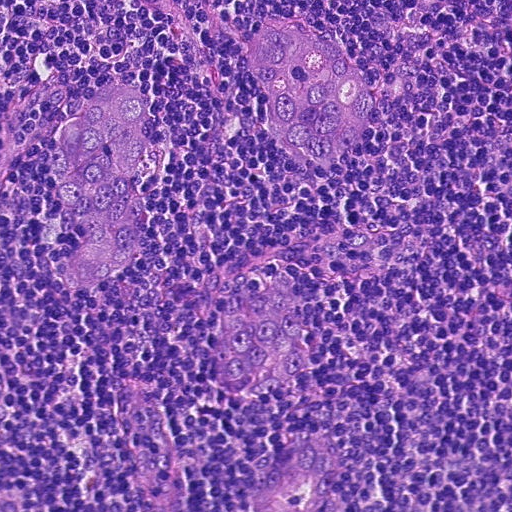
Lymph node section stained with H&E, from a whole-slide image of a breast-cancer sentinel node. Magnification about 20×, about 0.23 mm across the frame.
Outlines of four tumour regions, largest first (closed clockwise paths, crop pixels): region 1: (108, 81), (130, 82), (148, 94), (153, 115), (153, 135), (132, 173), (147, 214), (148, 235), (120, 268), (82, 286), (60, 286), (52, 266), (64, 264), (76, 246), (73, 224), (56, 209), (48, 142), (88, 92); region 2: (264, 16), (286, 16), (326, 27), (365, 76), (371, 96), (370, 116), (366, 136), (337, 167), (296, 160), (278, 148), (268, 130), (260, 89), (244, 68), (246, 54); region 3: (276, 267), (295, 275), (298, 318), (313, 358), (304, 376), (269, 397), (247, 396), (227, 389), (213, 372), (212, 351), (219, 310), (240, 284), (260, 284); region 4: (328, 434), (336, 455), (336, 498), (341, 511), (250, 511), (257, 486), (272, 458), (288, 444), (306, 435).
About 15% of this field is tumour.